Image:
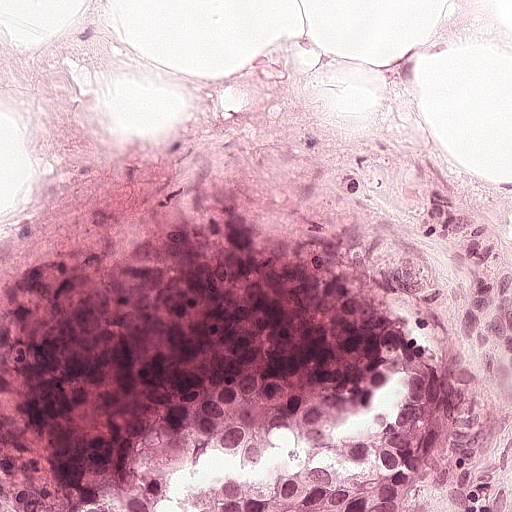
H&E-stained section of a sentinel lymph node (breast cancer), from a whole-slide image, viewed at about 20×: the field is about 0.25 mm across.
Question:
Is any metastatic breast cancer visible in this crop?
Answer:
Yes.
One metastatic tumour region; its boundary, reduced to 13 corners and listed clockwise: (410, 353), (418, 380), (406, 458), (420, 490), (453, 511), (55, 511), (152, 450), (191, 396), (208, 386), (272, 382), (330, 408), (375, 385), (398, 354).
About 15% of the image area is annotated as tumour.